Question: 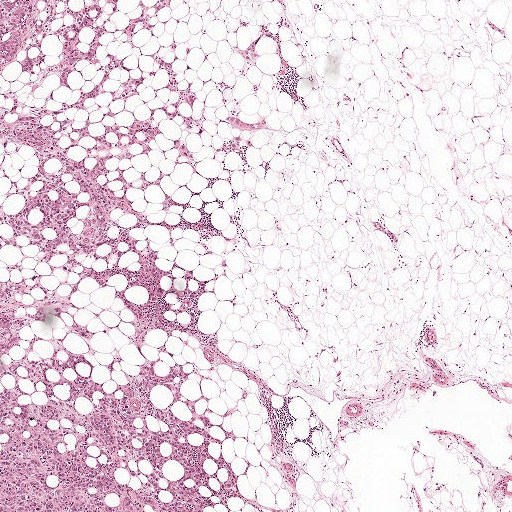
A 2.0-mm field of an H&E-stained sentinel lymph node from a breast-cancer patient (whole-slide image), shown at about 2.5×.
What fraction of the image area is metastatic tumour?

Choices:
 (A) about 25% to 45%
 (B) about 50% or more
 (C) none: no tumour is outlined
 (D) about 5% or less
 (E) about 10% to 20%

Answer: (A) about 25% to 45%
About 35% of the field is tumour.
Metastatic tumour outline, simplified to 21 points and listed clockwise in crop pixels (x, y): (0, 0), (180, 0), (149, 25), (156, 47), (180, 42), (199, 104), (267, 125), (230, 154), (106, 163), (159, 266), (197, 277), (193, 329), (129, 349), (121, 300), (88, 282), (73, 300), (95, 359), (175, 367), (237, 434), (234, 511), (0, 511).